Question: 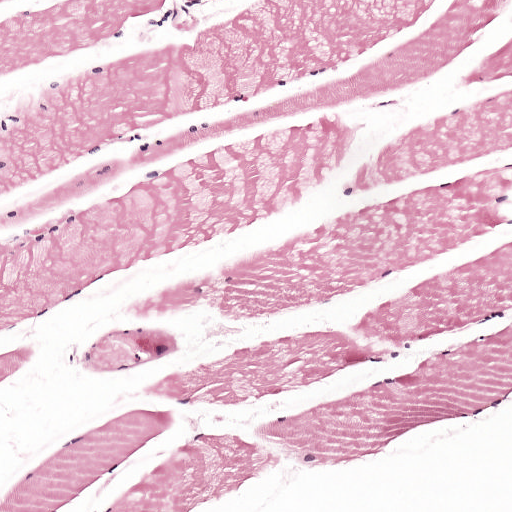
At roughly what magnification is this field shown?

Choices:
 (A) about 2.5×
 (B) about 40×
 (C) about 10×
 (D) about 5×
 (E) about 20×

Answer: (C) about 10×
Lymph node section stained with H&E, from a whole-slide image of a breast-cancer sentinel node. Magnification about 10×, about 0.5 mm across the frame.